Lymph node section stained with H&E, from a whole-slide image of a breast-cancer sentinel node. Magnification about 10×, about 0.5 mm across the frame.
Question: 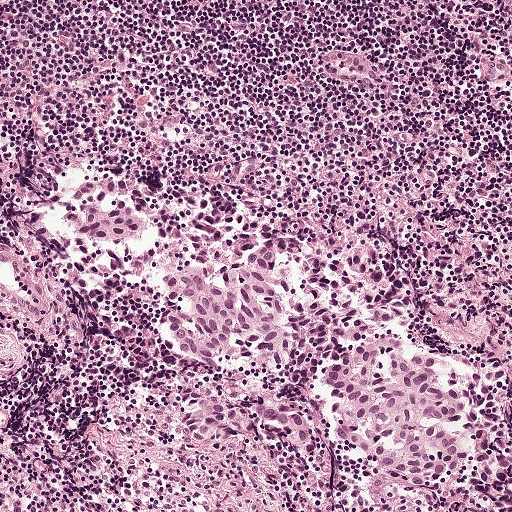
Estimate the proportion of this field that is metastatic tumour.

Choices:
 (A) about 5% or less
 (B) about 50% or more
 (C) none: no tumour is outlined
 (D) about 10% to 20%
 (E) about 25% to 45%

Answer: (E) about 25% to 45%
About 25% of the field is tumour.
Boundaries of two metastatic tumour regions, simplified and listed clockwise, largest first: region 1: (86, 176), (160, 181), (192, 204), (325, 231), (386, 264), (407, 291), (397, 324), (506, 397), (505, 473), (484, 480), (474, 445), (441, 483), (386, 476), (343, 436), (331, 380), (306, 391), (251, 360), (215, 372), (174, 348), (162, 289), (93, 269), (65, 230), (59, 209); region 2: (205, 392), (218, 392), (240, 402), (294, 405), (312, 417), (313, 428), (309, 444), (302, 450), (296, 450), (262, 432), (227, 434), (218, 438), (191, 437), (186, 429), (184, 417), (190, 410), (200, 404).